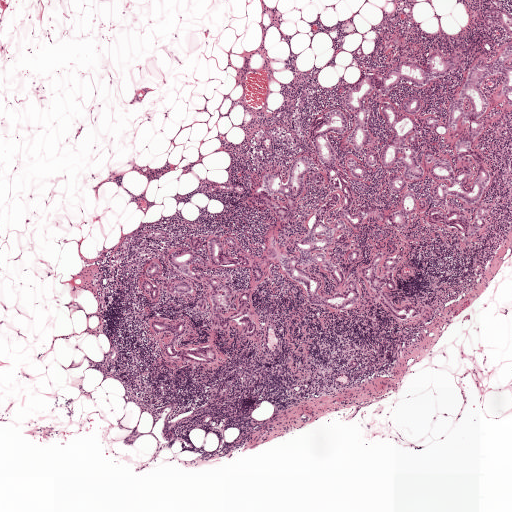
A 2.0-mm field of an H&E-stained sentinel lymph node from a breast-cancer patient (whole-slide image), shown at about 2.5×.
Question: Outline the metastatic carcinoma in this image, as closed paths of (x, y) pixel coordinates.
Answer: Tumour region outline (a closed clockwise path, crop pixels): (483, 0), (509, 4), (511, 108), (482, 139), (492, 225), (469, 248), (441, 237), (405, 256), (392, 294), (421, 307), (419, 321), (366, 292), (344, 311), (314, 307), (275, 266), (249, 301), (282, 338), (274, 358), (232, 323), (212, 334), (226, 360), (217, 372), (172, 366), (143, 311), (148, 269), (212, 232), (261, 257), (276, 224), (253, 200), (266, 173), (286, 184), (310, 154), (314, 119), (364, 72), (428, 52), (455, 62), (421, 105), (450, 100), (470, 56), (500, 43).
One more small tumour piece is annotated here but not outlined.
About 20% of the image area is annotated as tumour.